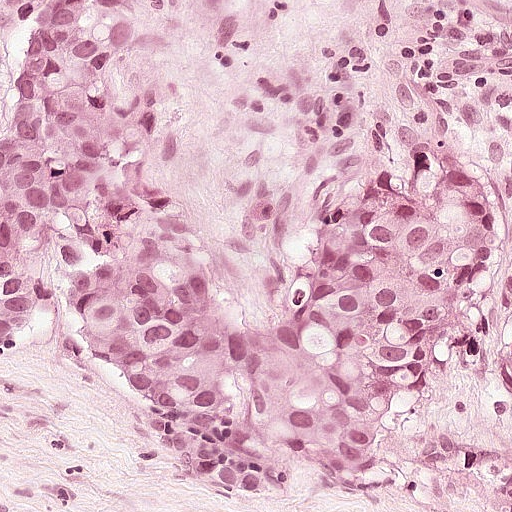
A 0.25-mm field of an H&E-stained sentinel lymph node from a breast-cancer patient (whole-slide image), shown at about 20×.
Boundaries of three metastatic tumour regions, simplified and listed clockwise, largest first: region 1: (30, 0), (130, 0), (132, 95), (150, 154), (256, 332), (235, 396), (269, 467), (249, 482), (208, 485), (158, 448), (136, 378), (90, 367), (56, 300), (0, 328), (0, 86); region 2: (420, 122), (476, 158), (492, 212), (494, 252), (476, 294), (411, 367), (372, 457), (342, 467), (312, 464), (272, 417), (287, 349), (267, 330), (270, 299), (311, 225), (310, 165), (382, 128); region 3: (511, 286), (511, 382), (509, 380), (506, 380), (504, 377), (502, 375), (502, 370), (499, 364), (499, 362), (498, 362), (498, 342), (496, 334), (494, 330), (494, 318), (499, 306), (500, 298), (501, 298), (502, 294), (504, 294), (504, 293), (508, 288).
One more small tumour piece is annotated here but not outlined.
About 50% of the image area is annotated as tumour.